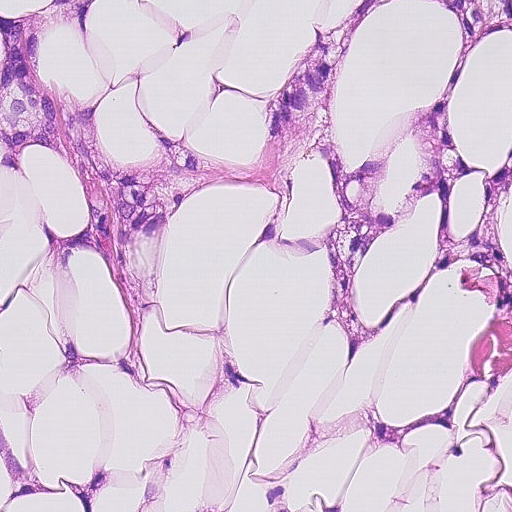
This is a crop of a whole-slide image: an H&E-stained breast-cancer sentinel lymph node section at roughly 20× magnification (the crop spans about 0.23 mm).
This field holds annotated metastatic tumour.
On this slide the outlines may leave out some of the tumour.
Boundaries of two metastatic tumour regions, simplified and listed clockwise, largest first: region 1: (0, 0), (511, 0), (511, 333), (448, 276), (368, 350), (336, 332), (324, 299), (330, 264), (256, 249), (266, 214), (237, 182), (168, 206), (150, 313), (132, 310), (77, 173), (48, 147), (12, 144), (0, 155); region 2: (268, 482), (298, 491), (307, 511), (192, 511), (202, 508), (236, 508), (257, 484).
About 50% of the image area is annotated as tumour.